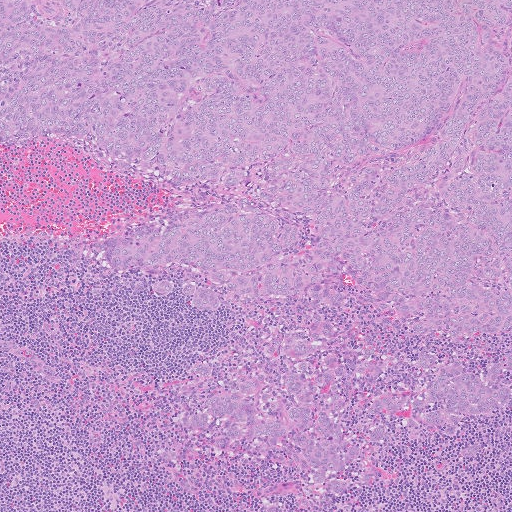
A 1.0-mm field of an H&E-stained sentinel lymph node from a breast-cancer patient (whole-slide image), shown at about 5×.
Question: Where is the metastatic tumour in this field? Give each region's outline as (x, y) pixel points.
Answer: Outlines of two tumour regions, largest first (closed clockwise paths, crop pixels): region 1: (0, 0), (511, 0), (511, 403), (451, 436), (396, 427), (377, 484), (322, 503), (308, 482), (184, 428), (210, 386), (192, 368), (230, 391), (266, 352), (277, 305), (160, 304), (149, 273), (90, 252), (113, 228), (197, 209), (203, 193), (0, 144); region 2: (477, 444), (479, 446), (479, 451), (476, 456), (471, 458), (465, 458), (460, 455), (462, 450), (471, 445).
About 70% of the image area is annotated as tumour.